Question: 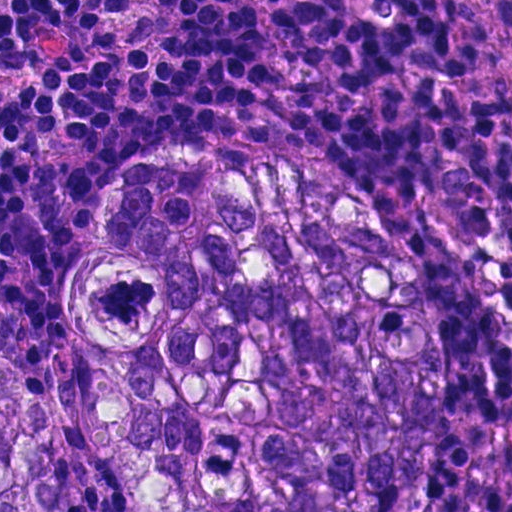
Which magnification is this H&E lymph node field most likely shown at?

Choices:
 (A) about 2.5×
 (B) about 5×
 (C) about 10×
 (D) about 40×
 (E) about 20×

Answer: (D) about 40×
A 0.12-mm field of an H&E-stained sentinel lymph node from a breast-cancer patient (whole-slide image), shown at about 40×.
One metastatic tumour region; its boundary, reduced to 17 corners and listed clockwise: (264, 129), (406, 233), (434, 292), (441, 414), (430, 511), (142, 511), (76, 445), (72, 503), (0, 511), (0, 353), (33, 365), (66, 408), (82, 338), (55, 285), (93, 240), (103, 181), (145, 141).
Tumour covers about 50% of the frame.